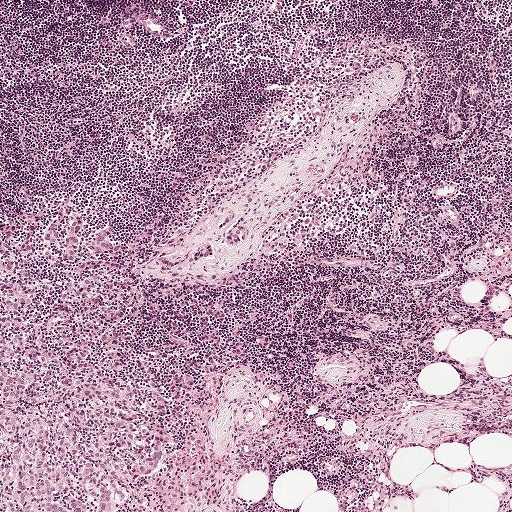
This is a crop of a whole-slide image: an H&E-stained breast-cancer sentinel lymph node section at roughly 5× magnification (the crop spans about 1 mm).
Three metastatic tumour regions, each outlined as a closed clockwise path in crop pixels (x, y), largest first: region 1: (56, 213), (89, 219), (89, 249), (96, 230), (116, 225), (112, 239), (140, 245), (146, 310), (123, 365), (142, 392), (139, 410), (153, 416), (156, 440), (165, 428), (166, 453), (155, 471), (132, 477), (121, 511), (0, 511), (0, 235), (25, 243), (44, 237); region 2: (210, 243), (213, 244), (214, 250), (214, 253), (210, 256), (203, 257), (198, 261), (194, 262), (190, 262), (188, 260), (189, 254), (193, 253), (195, 249), (198, 246); region 3: (234, 225), (241, 230), (242, 242), (237, 245), (234, 245), (228, 243), (226, 238), (226, 234), (227, 231).
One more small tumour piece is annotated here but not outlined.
The annotated tumour makes up about 15% of the crop.